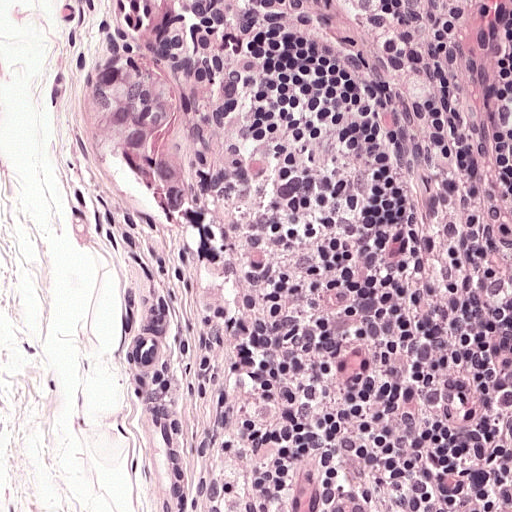
H&E-stained section of a sentinel lymph node (breast cancer), from a whole-slide image, viewed at about 20×: the field is about 0.25 mm across.
Question: Describe where the metastatic carcinoma lies in this crop.
Answer: Tumour region outline (a closed clockwise path, crop pixels): (122, 41), (151, 48), (178, 80), (182, 110), (176, 141), (190, 170), (194, 198), (170, 214), (101, 157), (83, 134), (71, 106), (76, 76), (94, 52).
The annotated tumour makes up about 5% of the crop.